Question: 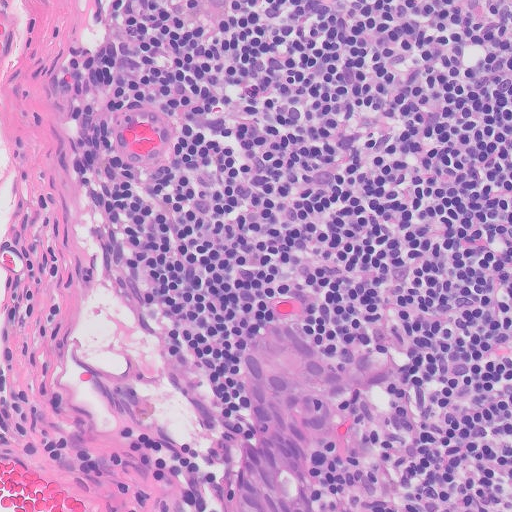
H&E-stained section of a sentinel lymph node (breast cancer), from a whole-slide image, viewed at about 20×: the field is about 0.26 mm across.
About how much of this crop is taken up by metastatic carcinoma?

Choices:
 (A) none: no tumour is outlined
 (B) about 10% to 20%
 (C) about 5% or less
 (D) about 25% to 45%
 (E) about 50% or more

Answer: (C) about 5% or less
About 5% of the field is tumour.
Metastatic tumour outline, simplified to 9 points and listed clockwise in crop pixels (x, y): (289, 315), (337, 351), (354, 379), (355, 413), (326, 470), (337, 511), (225, 511), (237, 386), (258, 321).